H&E-stained section of a sentinel lymph node (breast cancer), from a whole-slide image, viewed at about 5×: the field is about 0.93 mm across.
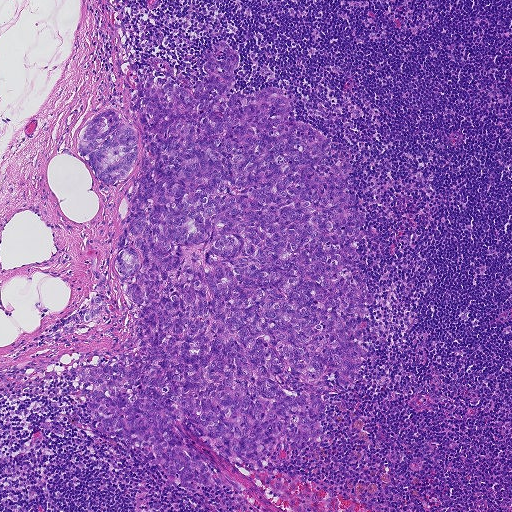
Two metastatic tumour regions, each outlined as a closed clockwise path in crop pixels (x, y), largest first: region 1: (220, 41), (250, 94), (297, 97), (336, 145), (324, 164), (351, 163), (374, 301), (345, 324), (374, 354), (350, 388), (323, 376), (324, 439), (274, 464), (173, 424), (237, 486), (192, 492), (96, 428), (78, 365), (135, 338), (114, 266), (133, 96), (193, 96); region 2: (104, 110), (117, 111), (124, 122), (134, 129), (137, 135), (138, 148), (134, 167), (123, 184), (107, 185), (96, 178), (86, 161), (80, 157), (77, 145), (78, 138), (90, 122).
About 35% of the image area is annotated as tumour.